Lymph node section stained with H&E, from a whole-slide image of a breast-cancer sentinel node. Magnification about 5×, about 0.93 mm across the frame.
Question: 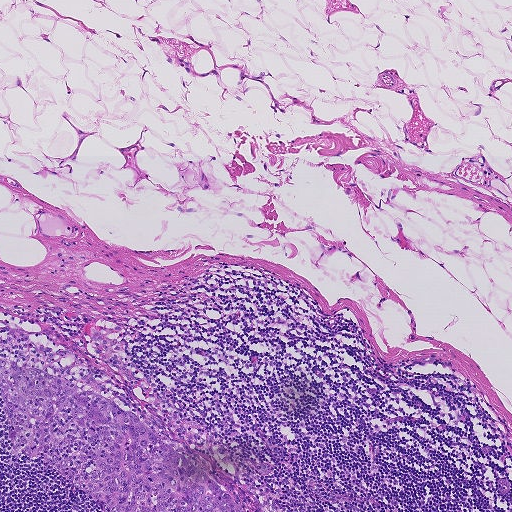
Roughly what share of this field is metastatic tumour?

Choices:
 (A) about 25% to 45%
 (B) about 50% or more
 (C) about 5% or less
 (D) about 10% to 20%
 (E) none: no tumour is outlined

Answer: (C) about 5% or less
About 5% of the field is tumour.
Metastatic tumour outline, simplified to 8 points and listed clockwise in crop pixels (x, y): (0, 355), (78, 388), (113, 396), (250, 511), (100, 511), (96, 503), (48, 465), (14, 453).